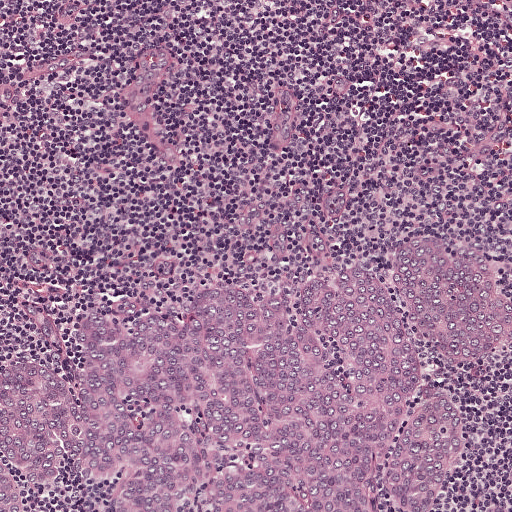
This is a crop of a whole-slide image: an H&E-stained breast-cancer sentinel lymph node section at roughly 10× magnification (the crop spans about 0.5 mm).
Outlines of three tumour regions, largest first (closed clockwise paths, crop pixels): region 1: (443, 232), (486, 260), (506, 296), (505, 336), (476, 364), (423, 348), (468, 419), (434, 511), (110, 511), (122, 472), (90, 488), (67, 458), (48, 488), (26, 483), (0, 422), (0, 372), (12, 358), (55, 368), (74, 390), (83, 317), (102, 306), (147, 314), (207, 284), (273, 292); region 2: (0, 459), (14, 466), (23, 487), (28, 511), (0, 511); region 3: (511, 448), (511, 509), (508, 507), (500, 488), (504, 468).
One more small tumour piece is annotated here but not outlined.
Tumour covers about 40% of the frame.